Question: 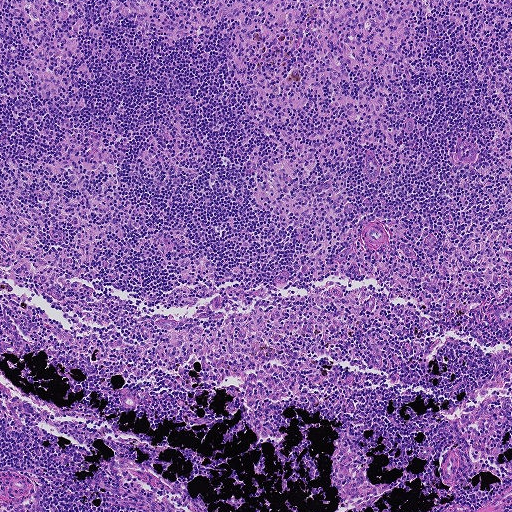
About what magnification does this crop show?

Choices:
 (A) about 10×
 (B) about 2.5×
 (C) about 5×
 (D) about 40×
 (E) about 20×

Answer: (C) about 5×
This is a crop of a whole-slide image: an H&E-stained breast-cancer sentinel lymph node section at roughly 5× magnification (the crop spans about 0.93 mm).